Question: 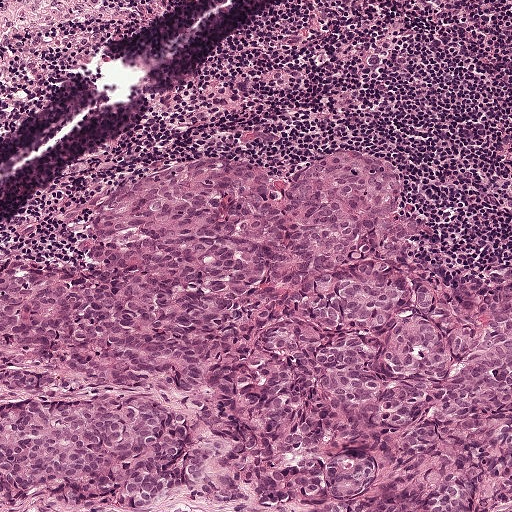
H&E-stained section of a sentinel lymph node (breast cancer), from a whole-slide image, viewed at about 10×: the field is about 0.5 mm across.
Estimate the proportion of this field that is metastatic tumour.

Choices:
 (A) about 5% or less
 (B) none: no tumour is outlined
 (C) about 10% to 20%
 (D) about 25% to 45%
 (E) about 50% or more

Answer: (E) about 50% or more
About 60% of the field is tumour.
Metastatic tumour outline, simplified to 15 points and listed clockwise in crop pixels (x, y): (330, 150), (385, 159), (445, 254), (511, 288), (511, 511), (0, 511), (0, 394), (80, 379), (0, 350), (0, 271), (76, 265), (94, 200), (156, 171), (234, 164), (285, 176).